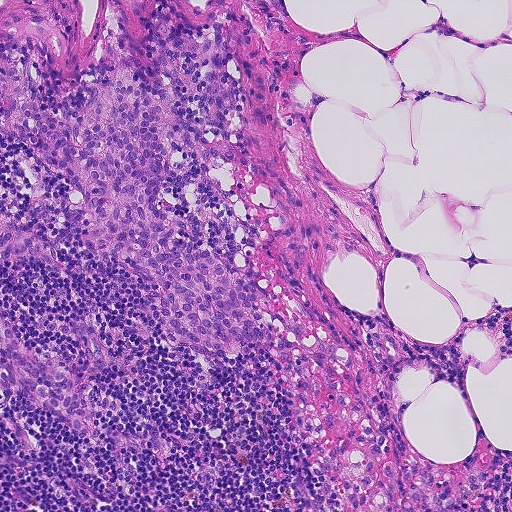
This is a crop of a whole-slide image: an H&E-stained breast-cancer sentinel lymph node section at roughly 10× magnification (the crop spans about 0.46 mm).
Question: Which parts of this field are metastatic tumour? Answer with the outline of each region, in pixels.
Answer: Three metastatic tumour regions, each outlined as a closed clockwise path in crop pixels (x, y), largest first: region 1: (119, 75), (160, 79), (181, 126), (202, 146), (222, 147), (215, 164), (190, 150), (168, 152), (161, 205), (200, 216), (200, 247), (254, 287), (262, 342), (231, 361), (199, 358), (166, 340), (157, 286), (85, 251), (73, 188), (8, 141), (10, 117), (27, 107), (61, 117), (86, 112); region 2: (0, 308), (10, 312), (11, 331), (27, 352), (39, 355), (44, 344), (56, 347), (60, 355), (68, 356), (76, 366), (89, 366), (80, 342), (48, 330), (46, 324), (59, 322), (70, 328), (82, 323), (94, 328), (107, 364), (102, 370), (86, 376), (85, 380), (106, 384), (108, 388), (102, 394), (120, 404), (117, 411), (108, 410), (100, 418), (90, 419), (103, 446), (84, 453), (74, 429), (52, 412), (15, 392), (0, 403); region 3: (11, 220), (23, 224), (31, 234), (52, 247), (60, 257), (60, 264), (56, 267), (43, 266), (32, 260), (20, 263), (2, 257), (0, 221).
About 15% of this field is tumour.